This is a crop of a whole-slide image: an H&E-stained breast-cancer sentinel lymph node section at roughly 20× magnification (the crop spans about 0.23 mm).
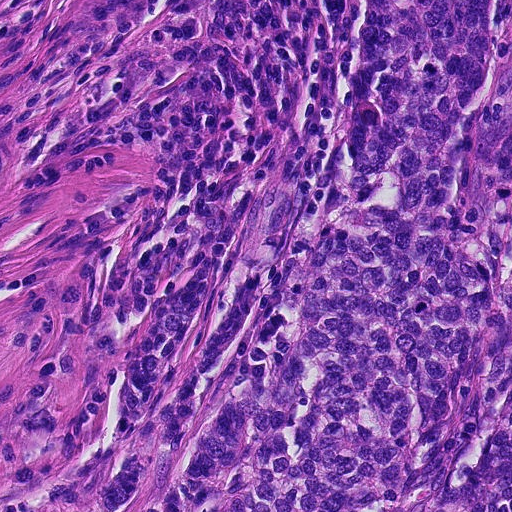
Question: Is any metastatic breast cancer visible in this crop?
Answer: Yes.
Tumour region outline (a closed clockwise path, crop pixels): (353, 0), (511, 0), (511, 511), (112, 511), (159, 410), (328, 173).
About 50% of this field is tumour.